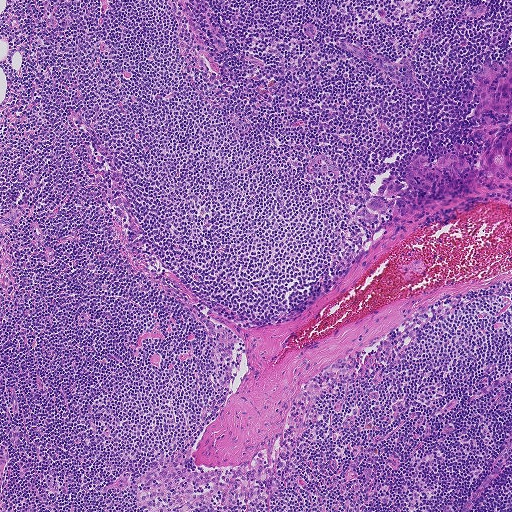
This is a crop of a whole-slide image: an H&E-stained breast-cancer sentinel lymph node section at roughly 5× magnification (the crop spans about 0.93 mm).
Question: Is any metastatic breast cancer visible in this crop?
Answer: Yes.
Three metastatic tumour regions, each outlined as a closed clockwise path in crop pixels (x, y), largest first: region 1: (455, 143), (467, 144), (473, 149), (466, 154), (465, 158), (468, 169), (460, 171), (447, 168), (444, 170), (432, 182), (431, 190), (427, 192), (411, 189), (408, 186), (398, 194), (416, 205), (417, 214), (414, 217), (405, 217), (397, 215), (391, 208), (378, 211), (366, 205), (367, 202), (375, 199), (388, 200), (379, 197), (376, 194), (377, 190), (383, 183), (391, 180), (403, 183), (412, 156), (428, 154), (429, 162), (424, 165), (432, 167), (440, 154), (455, 154); region 2: (511, 51), (511, 115), (489, 111), (494, 117), (498, 132), (493, 138), (486, 140), (479, 138), (478, 130), (485, 116), (478, 114), (473, 109), (478, 103), (474, 88), (477, 74), (486, 62), (493, 60), (500, 61), (507, 53); region 3: (511, 121), (511, 183), (496, 180), (483, 172), (483, 157).
The annotated tumour makes up under 5% of the crop.